Image:
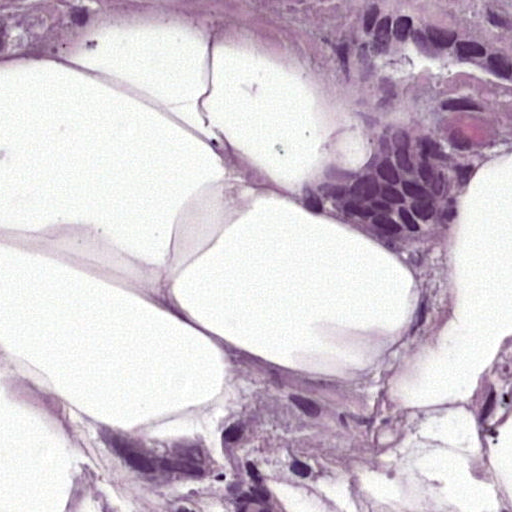
This is a crop of a whole-slide image: an H&E-stained breast-cancer sentinel lymph node section at roughly 40× magnification (the crop spans about 0.12 mm).
Question:
Where is the metastatic tumour in this field? Give each region's outline as (x, y) pixel points.
Answer:
Three metastatic tumour regions, each outlined as a closed clockwise path in crop pixels (x, y), largest first: region 1: (400, 107), (456, 131), (466, 181), (442, 226), (409, 243), (373, 233), (319, 208), (306, 182), (380, 141), (386, 113); region 2: (388, 0), (398, 0), (511, 37), (511, 83), (499, 83), (419, 57), (359, 59), (342, 21); region 3: (0, 3), (36, 42), (0, 58).
About 10% of this field is tumour.